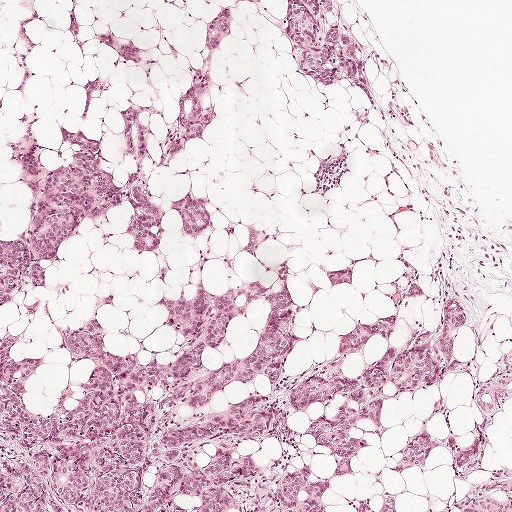
H&E-stained section of a sentinel lymph node (breast cancer), from a whole-slide image, viewed at about 5×: the field is about 1 mm across.
This field holds annotated metastatic tumour.
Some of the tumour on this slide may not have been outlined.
Outlines of two tumour regions, largest first (closed clockwise paths, crop pixels): region 1: (206, 1), (234, 4), (236, 50), (204, 166), (214, 219), (204, 256), (111, 263), (31, 307), (26, 327), (65, 332), (366, 260), (426, 262), (454, 277), (473, 312), (509, 318), (511, 511), (0, 511), (7, 129), (16, 112), (63, 117), (167, 94); region 2: (363, 0), (380, 50), (387, 99), (362, 113), (308, 113), (296, 106), (276, 54), (276, 1).
The annotated tumour makes up about 60% of the crop.